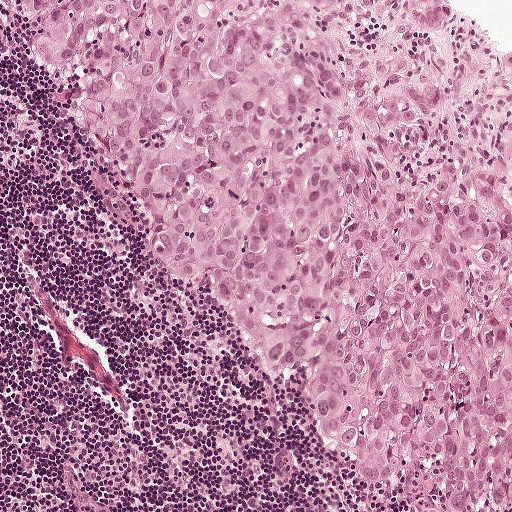
H&E-stained section of a sentinel lymph node (breast cancer), from a whole-slide image, viewed at about 10×: the field is about 0.5 mm across.
This field holds annotated metastatic tumour.
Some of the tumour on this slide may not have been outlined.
Metastatic tumour outline, simplified to 12 points and listed clockwise in crop pixels (x, y): (16, 0), (461, 0), (511, 43), (511, 511), (446, 511), (427, 466), (361, 487), (313, 411), (159, 274), (124, 228), (63, 97), (39, 78).
About 65% of the image area is annotated as tumour.